Lymph node section stained with H&E, from a whole-slide image of a breast-cancer sentinel node. Magnification about 2.5×, about 1.9 mm across the frame.
Question: 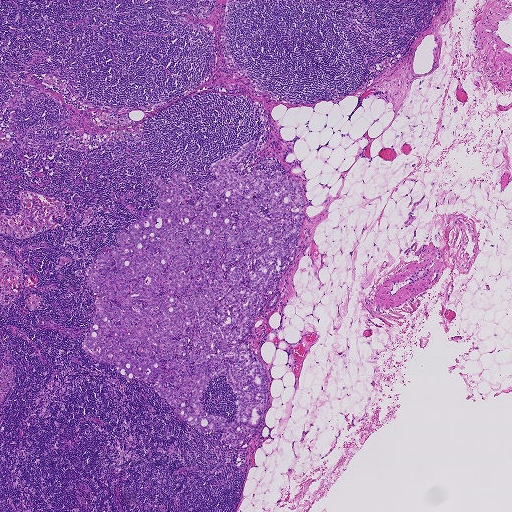
Estimate the proportion of this field that is metastatic tumour.

Choices:
 (A) about 10% to 20%
 (B) about 5% or less
 (C) none: no tumour is outlined
 (D) about 50% or more
 (E) about 25% to 45%

Answer: (A) about 10% to 20%
About 15% of the field is tumour.
Two metastatic tumour regions, each outlined as a closed clockwise path in crop pixels (x, y), largest first: region 1: (252, 140), (239, 175), (299, 180), (294, 261), (240, 342), (258, 343), (267, 380), (248, 448), (197, 431), (152, 382), (80, 347), (95, 298), (75, 271), (158, 205), (154, 174), (170, 185), (185, 174), (200, 193), (218, 178), (210, 164); region 2: (281, 325), (282, 336), (284, 340), (288, 343), (293, 344), (300, 340), (291, 349), (295, 358), (295, 368), (293, 372), (287, 371), (285, 364), (287, 363), (288, 354), (280, 349), (276, 350), (271, 342), (266, 341), (266, 336), (272, 328), (274, 330), (279, 330).